Image:
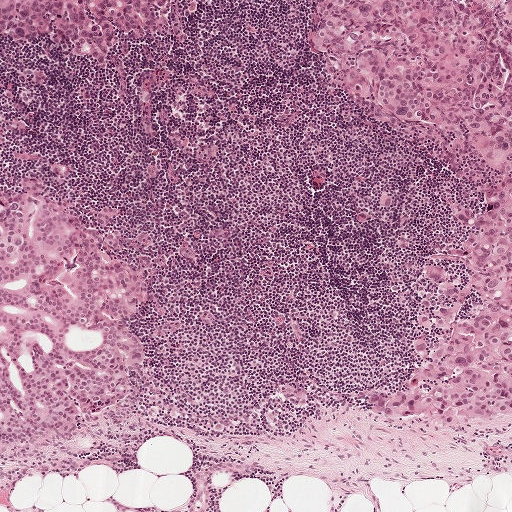
H&E-stained section of a sentinel lymph node (breast cancer), from a whole-slide image, viewed at about 5×: the field is about 1 mm across.
Question:
Which parts of this field are metastatic tumour? Answer with the outline of each region, in pixels.
Answer:
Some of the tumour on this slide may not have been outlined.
Boundaries of three metastatic tumour regions, simplified and listed clockwise, largest first: region 1: (315, 0), (511, 0), (511, 415), (370, 407), (370, 390), (425, 370), (415, 338), (446, 343), (417, 320), (440, 289), (425, 266), (467, 285), (450, 253), (473, 233), (459, 214), (500, 181), (466, 124), (419, 141), (345, 88), (307, 45); region 2: (35, 176), (52, 203), (74, 204), (89, 227), (97, 212), (116, 206), (120, 216), (106, 233), (115, 229), (127, 237), (113, 256), (145, 275), (151, 300), (134, 328), (144, 362), (127, 387), (69, 440), (39, 438), (2, 455), (0, 190), (16, 192), (23, 178); region 3: (0, 0), (175, 0), (174, 7), (184, 30), (181, 38), (162, 33), (138, 41), (136, 32), (117, 34), (106, 68), (57, 49), (48, 35), (32, 45), (9, 42), (0, 33).
About 30% of the image area is annotated as tumour.